Image:
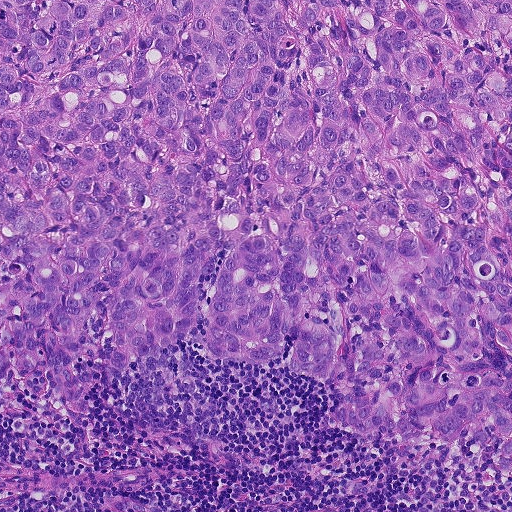
A 0.46-mm field of an H&E-stained sentinel lymph node from a breast-cancer patient (whole-slide image), shown at about 10×.
Question:
Is any metastatic breast cancer visible in this crop?
Answer:
Yes.
Metastatic tumour outline, simplified to 18 points and listed clockwise in crop pixels (x, y): (0, 0), (511, 0), (511, 462), (467, 439), (408, 446), (383, 420), (348, 433), (331, 422), (336, 386), (217, 360), (198, 352), (199, 332), (126, 365), (86, 358), (90, 413), (54, 396), (48, 377), (0, 375).
Tumour covers about 75% of the frame.